This is a crop of a whole-slide image: an H&E-stained breast-cancer sentinel lymph node section at roughly 20× magnification (the crop spans about 0.23 mm).
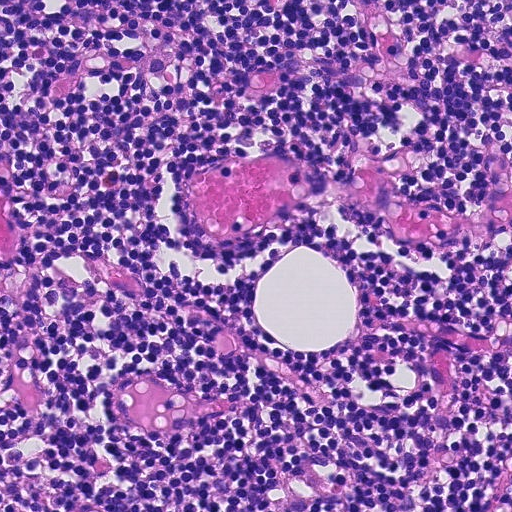
Question: Is there metastatic carcinoma in this field?
Answer: No, this field holds no outlined metastasis.